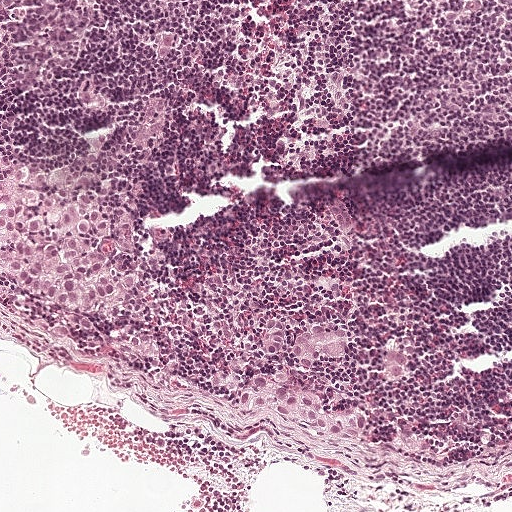
Lymph node section stained with H&E, from a whole-slide image of a breast-cancer sentinel node. Magnification about 10×, about 0.5 mm across the frame.
Question: Is any metastatic breast cancer visible in this crop?
Answer: Yes.
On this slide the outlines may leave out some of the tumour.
Outlines of five tumour regions, largest first (closed clockwise paths, crop pixels): region 1: (0, 157), (49, 168), (79, 166), (114, 192), (128, 210), (140, 240), (139, 275), (120, 305), (99, 316), (53, 315), (0, 280); region 2: (278, 374), (314, 398), (328, 415), (343, 411), (359, 413), (362, 417), (362, 425), (358, 440), (348, 442), (312, 436), (239, 410), (234, 404), (235, 395), (255, 378); region 3: (315, 324), (340, 328), (343, 335), (341, 339), (340, 356), (330, 364), (305, 371), (294, 370), (288, 360), (287, 342), (294, 334); region 4: (280, 318), (284, 320), (286, 328), (286, 336), (277, 355), (267, 359), (260, 359), (254, 352), (254, 345), (258, 339), (258, 330), (263, 320); region 5: (388, 346), (404, 355), (407, 365), (404, 376), (398, 382), (387, 383), (383, 382), (378, 377), (382, 349).
The annotated tumour makes up about 10% of the crop.